A 0.93-mm field of an H&E-stained sentinel lymph node from a breast-cancer patient (whole-slide image), shown at about 5×.
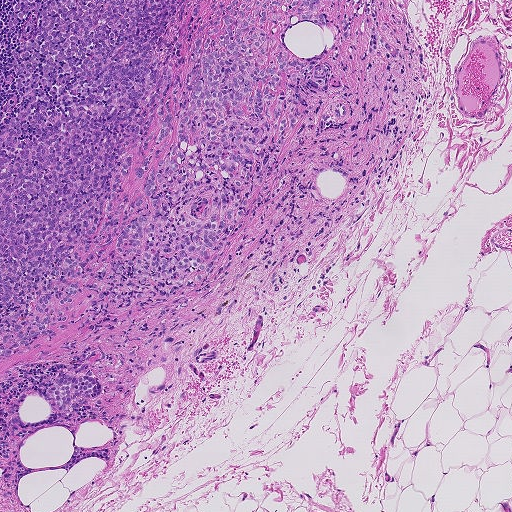
Outlines of three tumour regions, largest first (closed clockwise paths, crop pixels): region 1: (18, 0), (328, 0), (339, 33), (302, 21), (283, 37), (323, 62), (325, 90), (301, 84), (308, 114), (269, 134), (262, 198), (204, 281), (166, 298), (85, 288), (60, 334), (2, 360), (0, 131), (37, 95), (20, 99), (11, 66); region 2: (64, 371), (76, 376), (88, 371), (94, 372), (101, 384), (100, 397), (88, 400), (75, 399), (62, 413), (56, 413), (49, 403), (43, 400), (44, 393), (58, 372); region 3: (335, 101), (347, 107), (347, 115), (343, 118), (330, 118), (323, 122), (321, 118), (324, 110).
The annotated tumour makes up about 30% of the crop.